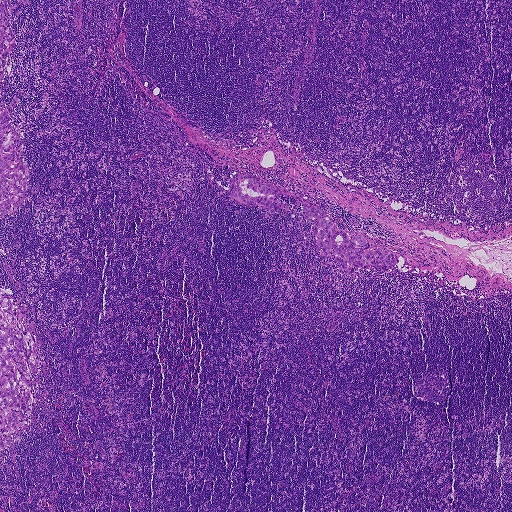
H&E-stained section of a sentinel lymph node (breast cancer), from a whole-slide image, viewed at about 2.5×: the field is about 1.9 mm across.
Question: Where is the metastatic tumour in this field?
Answer: Outlines of four tumour regions, largest first (closed clockwise paths, crop pixels): region 1: (236, 173), (248, 173), (297, 193), (310, 206), (320, 207), (335, 228), (346, 232), (349, 241), (354, 236), (363, 235), (373, 250), (381, 246), (394, 254), (396, 267), (389, 272), (360, 267), (353, 274), (337, 270), (341, 264), (334, 260), (334, 251), (330, 248), (328, 256), (323, 256), (317, 250), (313, 223), (303, 217), (302, 206), (300, 203), (295, 206), (291, 195), (278, 196), (278, 200), (286, 205), (287, 214), (281, 209), (268, 211), (234, 199), (229, 191), (231, 178); region 2: (0, 289), (15, 300), (28, 331), (37, 337), (39, 347), (36, 371), (32, 374), (31, 380), (32, 408), (26, 429), (20, 439), (0, 452); region 3: (0, 100), (6, 110), (10, 104), (13, 105), (9, 123), (20, 135), (19, 151), (22, 162), (29, 171), (26, 186), (28, 192), (25, 197), (18, 206), (0, 219); region 4: (0, 0), (6, 0), (9, 18), (8, 24), (13, 45), (7, 67), (3, 72), (4, 78), (0, 86).
Tumour covers about 5% of the frame.